Image:
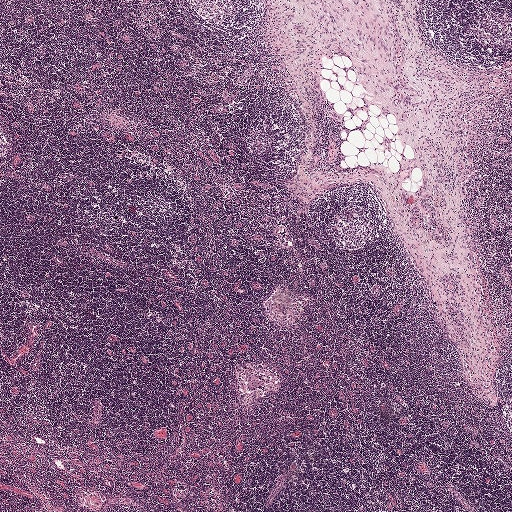
Lymph node section stained with H&E, from a whole-slide image of a breast-cancer sentinel node. Magnification about 2.5×, about 2.0 mm across the frame.
Question:
Does this lymph node field contain metastatic tumour?
Answer:
No. No metastatic tumour is outlined in this field.